Question: 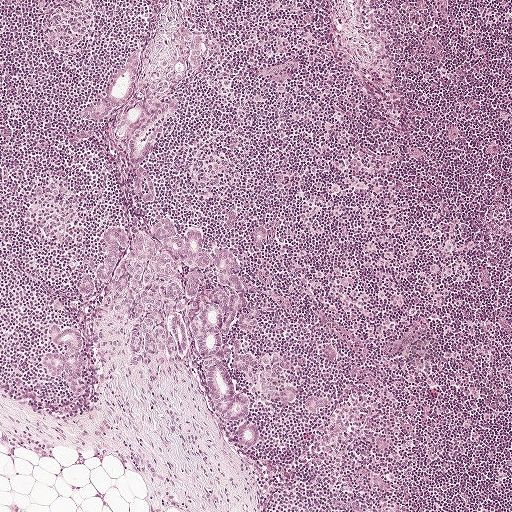
H&E-stained section of a sentinel lymph node (breast cancer), from a whole-slide image, viewed at about 5×: the field is about 1 mm across.
Roughly what share of this field is metastatic tumour?

Choices:
 (A) about 25% to 45%
 (B) none: no tumour is outlined
 (C) about 10% to 20%
 (D) about 5% or less
 (E) about 50% or more

Answer: (C) about 10% to 20%
The eight largest tumour regions' boundaries, simplified and listed clockwise, largest first: region 1: (161, 218), (200, 232), (206, 253), (223, 245), (238, 250), (259, 325), (252, 335), (236, 336), (237, 346), (257, 362), (254, 371), (230, 370), (251, 401), (258, 445), (240, 444), (210, 409), (192, 351), (140, 366), (127, 356), (125, 325), (106, 308), (98, 336), (86, 352), (86, 396), (75, 397), (45, 373), (43, 348), (58, 346), (47, 332), (51, 321), (93, 336), (98, 303), (79, 290), (88, 273), (100, 293), (106, 228), (146, 228); region 2: (159, 42), (162, 48), (186, 64), (185, 77), (182, 80), (176, 81), (176, 85), (171, 90), (158, 94), (137, 125), (121, 138), (116, 138), (112, 131), (136, 98), (141, 87), (152, 78), (152, 70), (158, 60), (153, 53), (153, 48); region 3: (131, 48), (139, 52), (140, 63), (134, 76), (133, 87), (126, 108), (119, 115), (97, 124), (81, 116), (81, 112), (104, 96), (110, 83), (115, 78); region 4: (174, 99), (179, 100), (180, 103), (179, 109), (172, 113), (154, 142), (144, 162), (139, 166), (134, 166), (126, 155), (128, 140), (135, 127), (158, 107); region 5: (266, 353), (272, 356), (274, 353), (278, 353), (284, 360), (284, 367), (280, 374), (274, 378), (266, 377), (275, 387), (275, 393), (273, 395), (258, 390), (254, 392), (251, 391), (251, 378), (264, 368), (262, 359); region 6: (185, 30), (198, 31), (206, 39), (203, 70), (199, 72), (188, 68), (187, 55), (182, 54), (183, 39), (181, 36); region 7: (142, 165), (155, 182), (155, 196), (153, 202), (147, 203), (138, 198), (134, 187), (134, 176), (138, 167); region 8: (310, 394), (325, 396), (328, 399), (327, 405), (319, 408), (315, 412), (308, 410), (305, 403), (306, 399).
Region 7 encloses a non-tumour hole of about 20% of its area.
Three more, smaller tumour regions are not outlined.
About 10% of the field is tumour.